This is a crop of a whole-slide image: an H&E-stained breast-cancer sentinel lymph node section at roughly 20× magnification (the crop spans about 0.25 mm).
Question: 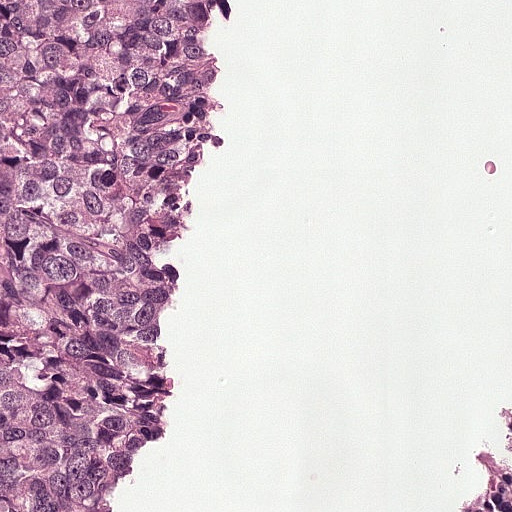
About how much of this crop is taken up by metastatic carcinoma?

Choices:
 (A) about 5% or less
 (B) about 10% to 20%
 (C) about 25% to 45%
 (D) about 50% or more
 (E) none: no tumour is outlined

Answer: (C) about 25% to 45%
About 35% of the field is tumour.
Two metastatic tumour regions, each outlined as a closed clockwise path in crop pixels (x, y), largest first: region 1: (0, 0), (235, 0), (172, 302), (166, 418), (138, 504), (0, 511); region 2: (511, 487), (511, 511), (494, 511), (498, 504), (500, 502), (502, 496).